Lymph node section stained with H&E, from a whole-slide image of a breast-cancer sentinel node. Magnification about 2.5×, about 1.9 mm across the frame.
Image:
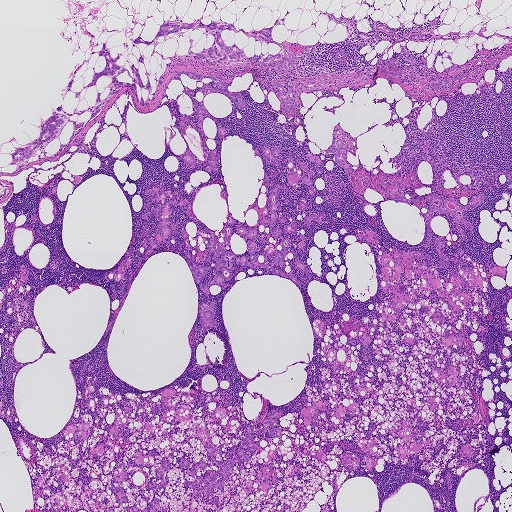
Question:
Is any metastatic breast cancer visible in this crop?
Answer:
Yes.
Outlines of eight tumour regions, largest first (closed clockwise paths, crop pixels): region 1: (399, 178), (405, 180), (404, 187), (399, 192), (410, 199), (431, 192), (442, 198), (451, 196), (463, 205), (482, 193), (482, 205), (466, 213), (474, 232), (460, 223), (467, 242), (449, 217), (437, 215), (432, 219), (430, 225), (443, 241), (442, 250), (448, 256), (448, 265), (443, 268), (438, 266), (440, 259), (432, 237), (428, 242), (425, 223), (418, 208), (384, 194), (378, 179), (398, 183); region 2: (102, 42), (112, 57), (119, 54), (116, 64), (137, 79), (129, 66), (137, 68), (138, 58), (143, 56), (144, 64), (139, 62), (138, 71), (145, 85), (148, 76), (150, 101), (140, 106), (126, 87), (91, 120), (89, 112), (70, 116), (56, 108), (62, 104), (68, 113), (93, 106), (97, 92), (102, 92), (101, 100), (108, 94), (112, 78), (101, 76), (77, 98), (66, 92), (70, 81), (77, 92), (93, 73), (104, 69), (105, 58), (94, 51); region 3: (52, 110), (64, 121), (57, 127), (58, 130), (55, 136), (36, 148), (26, 159), (16, 162), (17, 163), (14, 164), (9, 164), (11, 160), (10, 153), (14, 152), (16, 148), (25, 146), (37, 138), (40, 131), (39, 126), (52, 115); region 4: (342, 132), (346, 139), (341, 140), (343, 146), (349, 144), (350, 146), (346, 156), (346, 158), (352, 166), (351, 174), (349, 175), (347, 175), (342, 166), (335, 163), (336, 153), (326, 153), (323, 149), (326, 149), (331, 143), (333, 138), (333, 140), (340, 138), (340, 133); region 5: (290, 155), (294, 159), (299, 160), (301, 161), (304, 165), (311, 169), (314, 173), (314, 176), (311, 177), (309, 176), (305, 174), (311, 179), (312, 182), (310, 187), (314, 190), (314, 193), (313, 194), (310, 194), (308, 193), (307, 186), (303, 183), (301, 181), (301, 176), (302, 171), (297, 166), (293, 162), (288, 162), (288, 159), (288, 157); region 6: (268, 143), (271, 149), (275, 145), (280, 147), (281, 151), (280, 154), (275, 155), (281, 164), (279, 166), (272, 164), (265, 159), (262, 152), (264, 144); region 7: (112, 485), (122, 486), (128, 499), (127, 502), (120, 504), (114, 502), (116, 498), (108, 489); region 8: (323, 212), (324, 215), (321, 224), (313, 220), (310, 221), (311, 226), (309, 228), (304, 226), (303, 221), (305, 216).
Three more tumour regions are annotated: one covers about 5% of the frame and lies mostly in its top half; one covers under 5% of the frame and lies around its centre; one covers under 5% of the frame and lies mostly in its bottom left.
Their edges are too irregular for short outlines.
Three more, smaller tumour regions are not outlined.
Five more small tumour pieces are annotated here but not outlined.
The annotated tumour makes up about 10% of the crop.